Lymph node section stained with H&E, from a whole-slide image of a breast-cancer sentinel node. Magnification about 10×, about 0.5 mm across the frame.
Image:
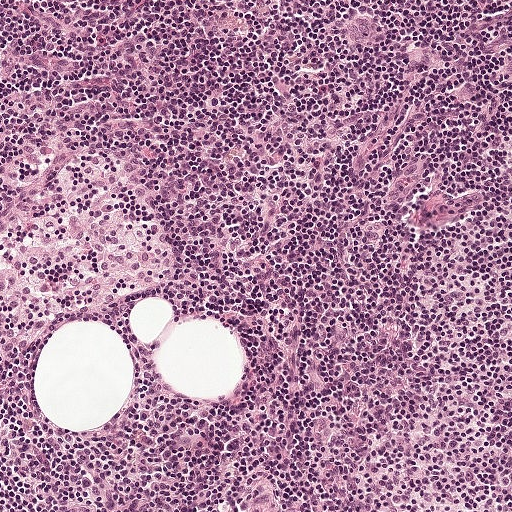
Question:
Is any metastatic breast cancer visible in this crop?
Answer:
No. No metastatic tumour is outlined in this field.